This is a crop of a whole-slide image: an H&E-stained breast-cancer sentinel lymph node section at roughly 40× magnification (the crop spans about 0.12 mm).
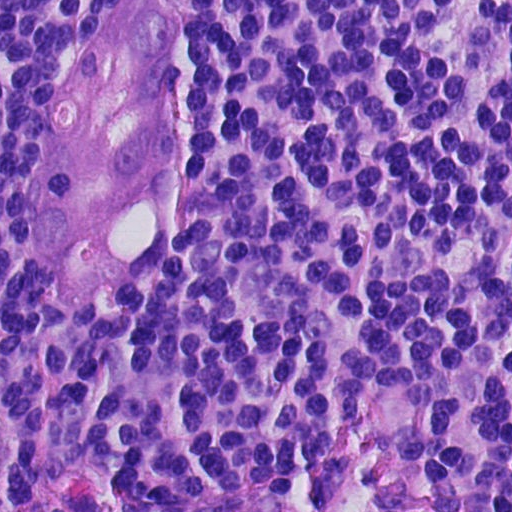
Tumour region outline (a closed clockwise path, crop pixels): (113, 0), (168, 0), (181, 51), (181, 139), (168, 227), (154, 269), (128, 301), (84, 317), (51, 290), (32, 249), (27, 207), (38, 124).
Tumour covers about 15% of the frame.